Question: 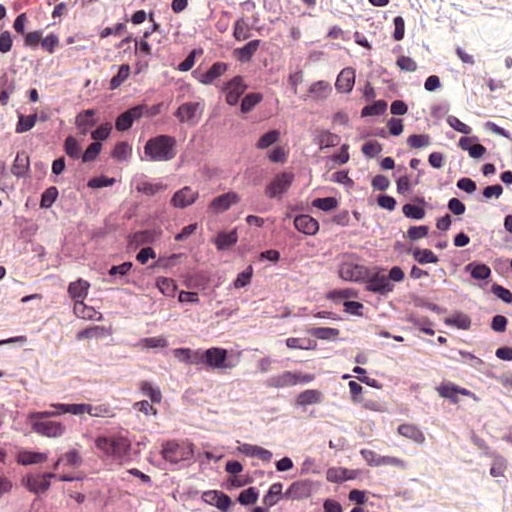
H&E-stained section of a sentinel lymph node (breast cancer), from a whole-slide image, viewed at about 40×: the field is about 0.12 mm across.
What fraction of the image area is metastatic tumour?

Choices:
 (A) about 25% to 45%
 (B) about 50% or more
 (C) about 5% or less
 (D) none: no tumour is outlined
 (E) about 10% to 20%

Answer: (A) about 25% to 45%
About 30% of the field is tumour.
Two metastatic tumour regions, each outlined as a closed clockwise path in crop pixels (x, y), largest first: region 1: (208, 21), (265, 55), (356, 157), (362, 210), (322, 260), (142, 329), (97, 312), (56, 276), (36, 241), (31, 189), (70, 98); region 2: (0, 432), (38, 446), (72, 467), (81, 469), (138, 511), (0, 511).